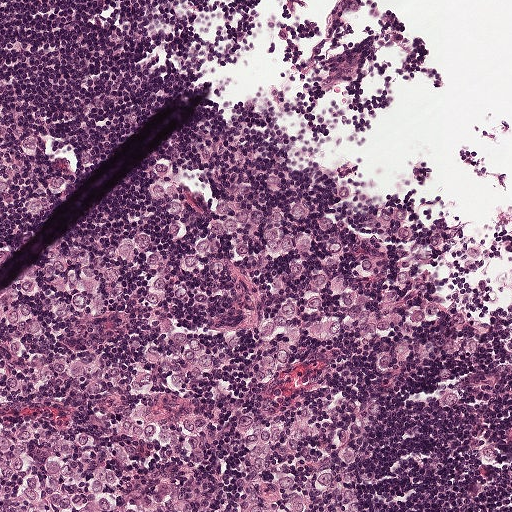
Lymph node section stained with H&E, from a whole-slide image of a breast-cancer sentinel node. Magnification about 10×, about 0.5 mm across the frame.
This field holds annotated metastatic tumour.
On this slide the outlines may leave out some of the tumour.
Outlines of two tumour regions, largest first (closed clockwise paths, crop pixels): region 1: (111, 157), (235, 193), (226, 186), (327, 204), (418, 264), (458, 308), (376, 442), (364, 510), (0, 511), (0, 293), (148, 175); region 2: (0, 134), (44, 146), (87, 148), (108, 156), (104, 155), (90, 177), (52, 204), (21, 252), (0, 274).
About 50% of the image area is annotated as tumour.